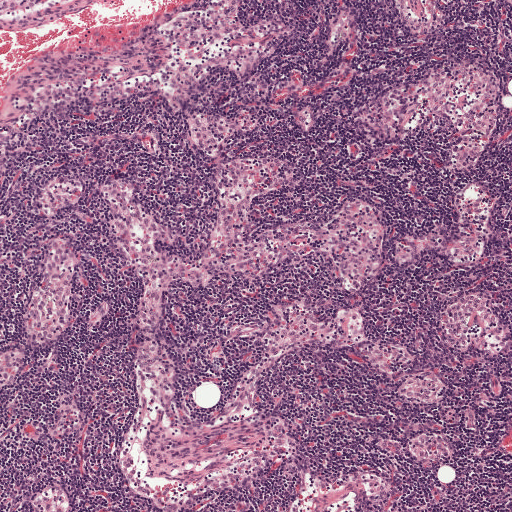
H&E-stained section of a sentinel lymph node (breast cancer), from a whole-slide image, viewed at about 5×: the field is about 1 mm across.